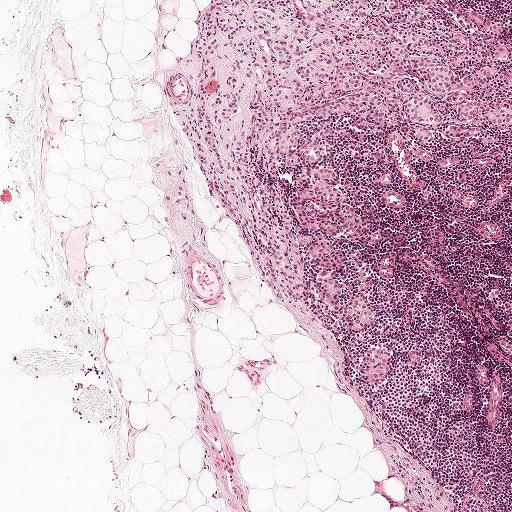
Lymph node section stained with H&E, from a whole-slide image of a breast-cancer sentinel node. Magnification about 5×, about 1 mm across the frame.
Boundaries of three metastatic tumour regions, simplified and listed clockwise, largest first: region 1: (210, 0), (435, 0), (437, 21), (480, 37), (461, 14), (468, 8), (498, 20), (511, 39), (511, 66), (468, 94), (511, 112), (511, 131), (428, 143), (400, 123), (372, 127), (348, 111), (300, 141), (305, 160), (346, 177), (356, 230), (340, 241), (316, 229), (313, 236), (333, 243), (321, 263), (345, 285), (338, 300), (364, 296), (378, 314), (374, 330), (356, 332), (323, 307), (299, 308), (261, 274), (253, 232), (204, 170), (194, 98); region 2: (369, 345), (384, 345), (394, 350), (392, 371), (385, 386), (368, 386), (362, 381), (363, 353); region 3: (410, 350), (425, 354), (424, 364), (417, 369), (410, 367), (406, 362), (406, 357).
The annotated tumour makes up about 20% of the crop.